Lymph node section stained with H&E, from a whole-slide image of a breast-cancer sentinel node. Magnification about 2.5×, about 2.0 mm across the frame.
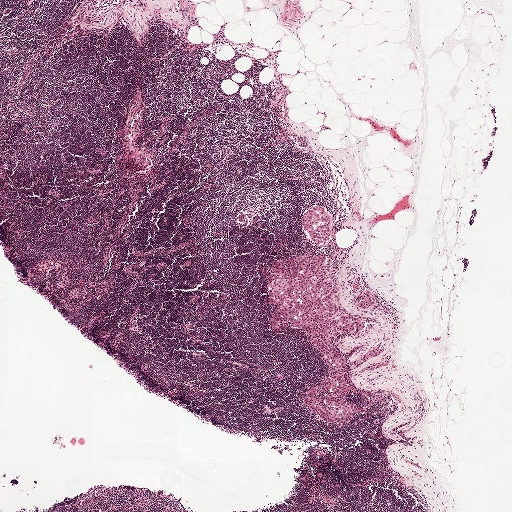
Boundaries of four metastatic tumour regions, simplified and listed clockwise, largest first: region 1: (305, 254), (320, 256), (339, 288), (340, 308), (362, 324), (357, 332), (334, 334), (350, 385), (344, 398), (359, 409), (346, 423), (334, 425), (303, 406), (307, 392), (328, 375), (304, 332), (268, 330), (276, 308), (266, 284); region 2: (318, 206), (326, 210), (329, 215), (332, 226), (326, 243), (314, 244), (305, 233), (301, 218), (308, 208); region 3: (365, 291), (369, 293), (374, 299), (374, 302), (372, 306), (361, 309), (356, 307), (354, 301), (357, 295); region 4: (379, 344), (383, 351), (369, 362), (361, 362), (360, 359), (362, 354), (372, 347).
Tumour covers about 5% of the frame.